Image:
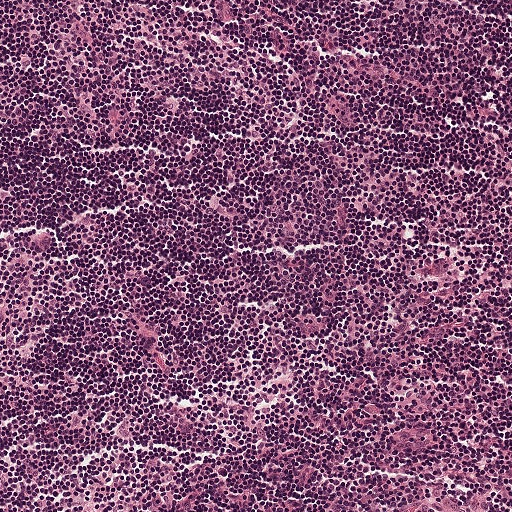
This is a crop of a whole-slide image: an H&E-stained breast-cancer sentinel lymph node section at roughly 10× magnification (the crop spans about 0.5 mm).
Question:
Is there metastatic carcinoma in this field?
Answer:
No, this field holds no outlined metastasis.